This is a crop of a whole-slide image: an H&E-stained breast-cancer sentinel lymph node section at roughly 5× magnification (the crop spans about 1 mm).
Question: 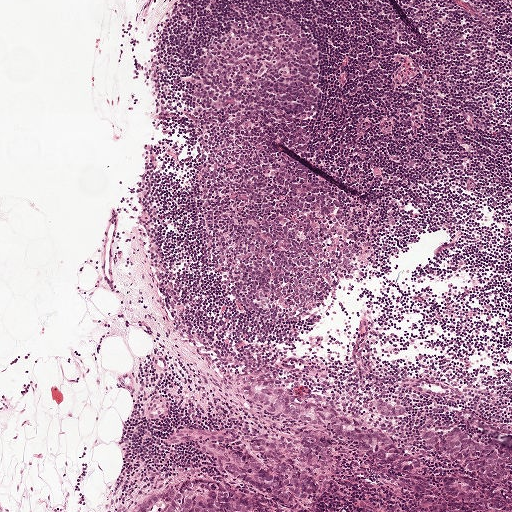
Estimate the proportion of this field that is metastatic tumour.

Choices:
 (A) about 25% to 45%
 (B) about 10% to 20%
 (C) none: no tumour is outlined
 (D) about 5% or less
 (E) about 50% or more

Answer: (B) about 10% to 20%
About 10% of the field is tumour.
Six metastatic tumour regions, each outlined as a closed clockwise path in crop pixels (x, y), largest first: region 1: (227, 424), (245, 436), (282, 437), (297, 449), (298, 434), (326, 438), (335, 462), (326, 493), (306, 505), (310, 511), (286, 511), (262, 494), (220, 472), (194, 449), (166, 442), (168, 431), (180, 426); region 2: (250, 375), (281, 386), (339, 412), (355, 414), (371, 421), (390, 440), (407, 451), (418, 465), (417, 473), (400, 474), (372, 461), (329, 430), (310, 429), (288, 421), (260, 406), (243, 392), (243, 381); region 3: (433, 427), (444, 432), (456, 428), (476, 439), (494, 442), (511, 450), (511, 492), (466, 474), (452, 464), (428, 451), (421, 437), (425, 430); region 4: (198, 476), (225, 486), (271, 511), (132, 511), (141, 499), (155, 490), (177, 480); region 5: (447, 478), (465, 479), (500, 496), (511, 497), (511, 511), (481, 511), (467, 510), (456, 504), (442, 490), (441, 484); region 6: (381, 399), (388, 401), (391, 405), (394, 404), (405, 406), (406, 413), (391, 418), (378, 415), (374, 410), (374, 402).